Question: 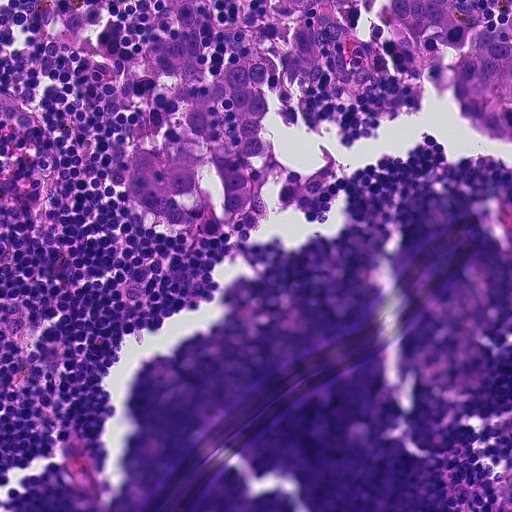
Lymph node section stained with H&E, from a whole-slide image of a breast-cancer sentinel node. Magnification about 20×, about 0.23 mm across the frame.
About how much of this crop is taken up by metastatic carcinoma?

Choices:
 (A) none: no tumour is outlined
 (B) about 10% to 20%
 (C) about 25% to 45%
 (D) about 50% or more
 (E) about 5% or less

Answer: (B) about 10% to 20%
About 20% of the field is tumour.
One metastatic tumour region; its boundary, reduced to 23 corners and listed clockwise: (165, 0), (200, 0), (210, 78), (227, 64), (228, 39), (274, 0), (511, 0), (511, 144), (458, 115), (435, 82), (286, 99), (264, 86), (263, 121), (286, 165), (332, 169), (312, 215), (262, 211), (218, 236), (144, 214), (123, 170), (144, 124), (133, 77), (161, 33).